This is a crop of a whole-slide image: an H&E-stained breast-cancer sentinel lymph node section at roughly 10× magnification (the crop spans about 0.46 mm).
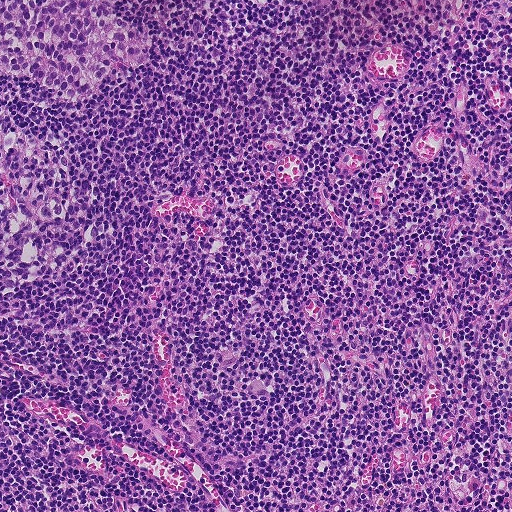
One metastatic tumour region; its boundary, reduced to 21 corners and listed clockwise: (0, 0), (36, 0), (36, 4), (47, 0), (111, 0), (115, 14), (137, 23), (137, 31), (152, 39), (146, 54), (148, 61), (136, 72), (135, 80), (120, 84), (106, 76), (91, 94), (76, 101), (60, 102), (50, 89), (29, 76), (0, 70).
About 5% of this field is tumour.